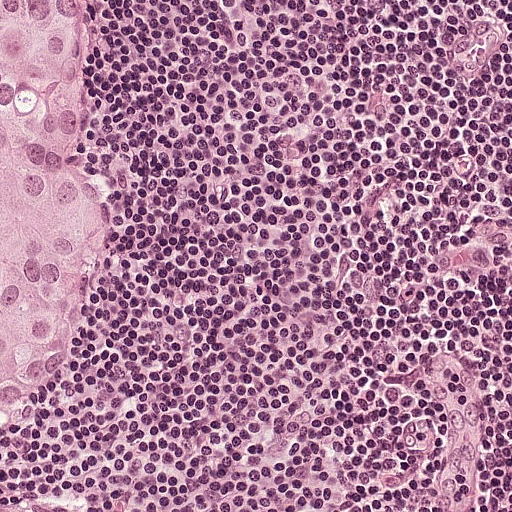
H&E-stained section of a sentinel lymph node (breast cancer), from a whole-slide image, viewed at about 20×: the field is about 0.25 mm across.
Outlines of two tumour regions, largest first (closed clockwise paths, crop pixels): region 1: (0, 0), (71, 0), (79, 50), (68, 82), (68, 120), (100, 188), (92, 261), (58, 346), (10, 416), (0, 418); region 2: (0, 496), (67, 496), (74, 496), (90, 507), (99, 511), (0, 511).
Tumour covers about 10% of the frame.